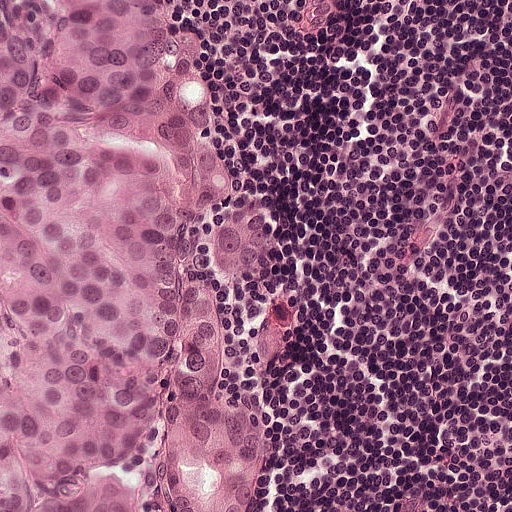
Lymph node section stained with H&E, from a whole-slide image of a breast-cancer sentinel node. Magnification about 20×, about 0.25 mm across the frame.
Metastatic tumour is annotated in this field.
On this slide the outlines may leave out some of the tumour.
Tumour region outline (a closed clockwise path, crop pixels): (0, 0), (159, 0), (173, 16), (216, 106), (238, 204), (259, 212), (275, 260), (228, 326), (267, 438), (265, 506), (0, 511).
About 45% of the image area is annotated as tumour.